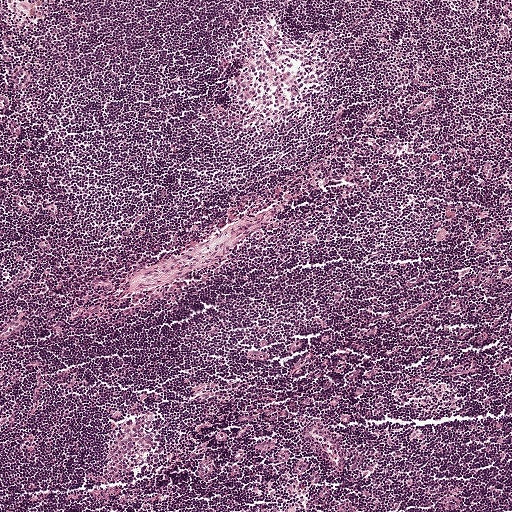
This is a crop of a whole-slide image: an H&E-stained breast-cancer sentinel lymph node section at roughly 5× magnification (the crop spans about 1 mm).